Question: 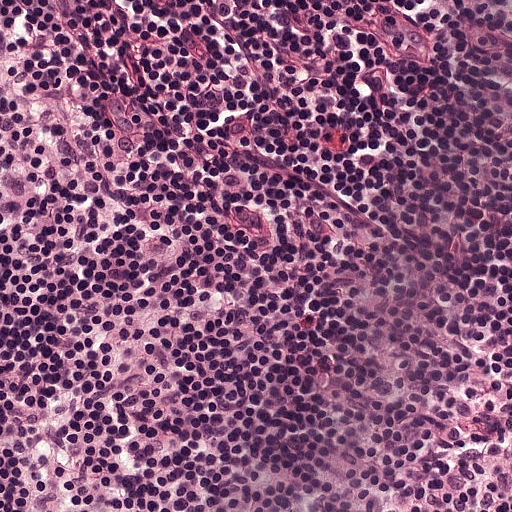
H&E-stained section of a sentinel lymph node (breast cancer), from a whole-slide image, viewed at about 20×: the field is about 0.25 mm across.
Roughly what share of this field is metastatic tumour?

Choices:
 (A) about 25% to 45%
 (B) about 50% or more
 (C) about 10% to 20%
 (D) about 5% or less
 (E) none: no tumour is outlined

Answer: (E) none: no tumour is outlined
No metastatic tumour is outlined in this field.